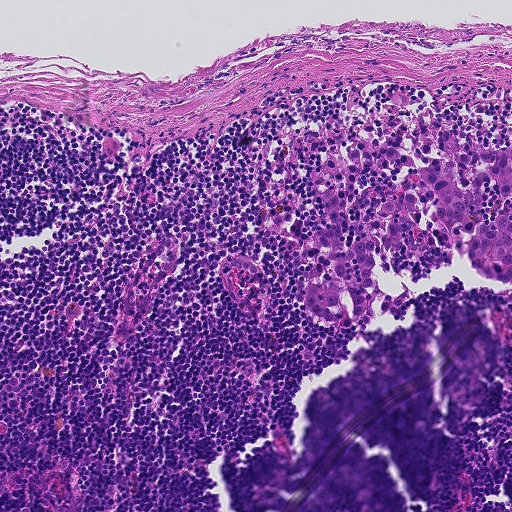
This is a crop of a whole-slide image: an H&E-stained breast-cancer sentinel lymph node section at roughly 10× magnification (the crop spans about 0.46 mm).
Question: Does this lymph node field contain metastatic tumour?
Answer: Yes.
The outlined metastatic tumour's edge, as a closed clockwise path of 24 points: (449, 134), (466, 153), (511, 148), (511, 285), (458, 250), (373, 253), (384, 292), (407, 294), (397, 317), (350, 327), (313, 317), (302, 294), (313, 271), (308, 248), (326, 214), (319, 189), (340, 198), (346, 248), (398, 182), (400, 169), (382, 153), (431, 144), (441, 153), (437, 136).
Tumour covers about 10% of the frame.

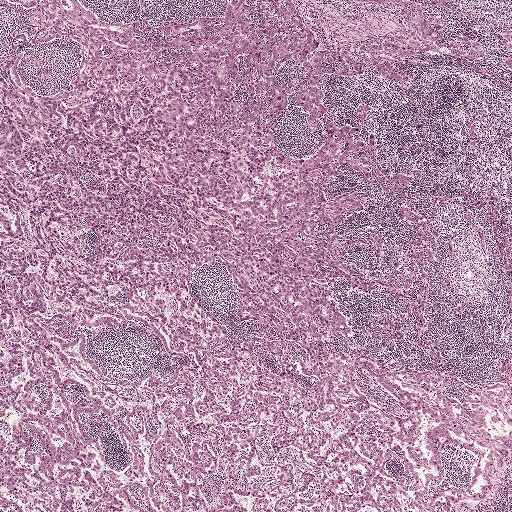
Lymph node section stained with H&E, from a whole-slide image of a breast-cancer sentinel node. Magnification about 2.5×, about 2.0 mm across the frame.
Question: Does this lymph node field contain metastatic tumour?
Answer: Yes.
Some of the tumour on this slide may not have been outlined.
Boundaries of two metastatic tumour regions, simplified and listed clockwise, largest first: region 1: (233, 0), (292, 0), (315, 40), (278, 83), (330, 49), (366, 61), (280, 145), (303, 158), (347, 120), (411, 182), (323, 176), (367, 207), (343, 232), (384, 298), (330, 282), (348, 338), (321, 362), (120, 212), (51, 110), (102, 26); region 2: (364, 349), (435, 370), (410, 445), (383, 418), (421, 479), (401, 497), (401, 511), (271, 511), (261, 483), (271, 470), (290, 463), (299, 486), (318, 475), (288, 449), (274, 456), (255, 397), (270, 371), (312, 390), (299, 358), (319, 366).
The annotated tumour makes up about 35% of the crop.

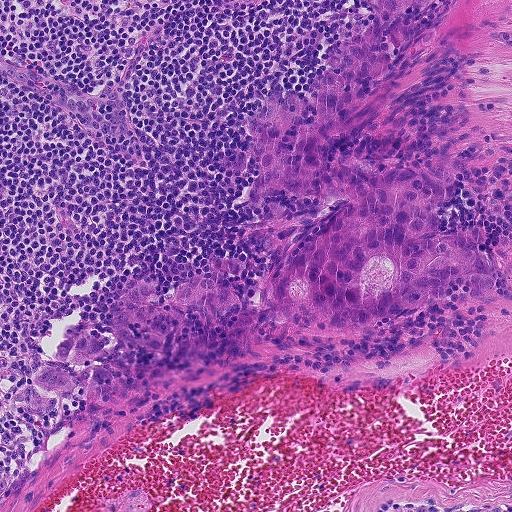
A 0.46-mm field of an H&E-stained sentinel lymph node from a breast-cancer patient (whole-slide image), shown at about 10×.
Question: Does this lymph node field contain metastatic tumour?
Answer: Yes.
Boundaries of two metastatic tumour regions, simplified and listed clockwise, largest first: region 1: (375, 0), (433, 0), (390, 27), (394, 59), (380, 84), (391, 94), (386, 108), (335, 157), (379, 173), (452, 168), (454, 196), (430, 212), (473, 240), (480, 268), (499, 291), (495, 305), (480, 308), (462, 286), (338, 337), (293, 330), (267, 314), (276, 271), (335, 206), (279, 193), (296, 233), (273, 250), (259, 245), (272, 202), (247, 188), (256, 176), (254, 117), (272, 94), (302, 92), (314, 76), (335, 71), (325, 54), (360, 35); region 2: (210, 256), (235, 257), (247, 268), (233, 277), (230, 285), (237, 308), (221, 312), (195, 306), (188, 310), (164, 335), (163, 350), (156, 354), (123, 348), (117, 341), (96, 357), (133, 381), (134, 398), (128, 404), (111, 405), (94, 400), (82, 387), (57, 392), (32, 381), (35, 373), (52, 368), (76, 370), (58, 364), (53, 357), (56, 349), (66, 336), (82, 330), (106, 336), (126, 282), (158, 277), (158, 294), (148, 300), (164, 304), (182, 277), (211, 278).
The annotated tumour makes up about 20% of the crop.

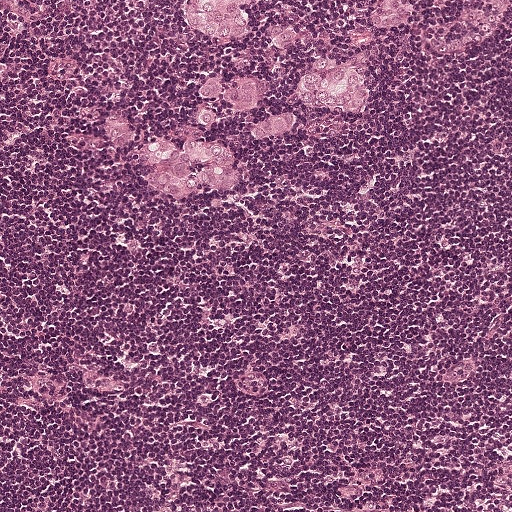
H&E-stained section of a sentinel lymph node (breast cancer), from a whole-slide image, viewed at about 10×: the field is about 0.5 mm across.
Question: Does this lymph node field contain metastatic tumour?
Answer: Yes.
Six metastatic tumour regions, each outlined as a closed clockwise path in crop pixels (x, y), largest first: region 1: (177, 135), (202, 136), (220, 141), (235, 152), (231, 171), (243, 177), (243, 183), (229, 194), (205, 194), (183, 204), (174, 204), (148, 188), (149, 168), (137, 154), (138, 138), (164, 140), (179, 150), (174, 137); region 2: (315, 56), (330, 62), (344, 62), (364, 67), (373, 86), (366, 116), (340, 116), (304, 110), (296, 98), (296, 91), (302, 70), (310, 66), (309, 58); region 3: (184, 0), (254, 1), (240, 6), (242, 14), (248, 17), (246, 33), (227, 41), (211, 41), (202, 40), (184, 28), (182, 6); region 4: (235, 73), (257, 74), (260, 80), (265, 82), (266, 97), (258, 104), (244, 110), (237, 110), (226, 106), (218, 96), (216, 98), (208, 98), (201, 94), (199, 89), (203, 81), (210, 77), (224, 80); region 5: (414, 0), (417, 7), (414, 24), (398, 30), (378, 30), (365, 15), (366, 7), (371, 1); region 6: (283, 109), (294, 110), (296, 133), (280, 135), (274, 139), (258, 139), (252, 134), (252, 129).
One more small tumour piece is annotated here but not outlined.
About 5% of the image area is annotated as tumour.